Lymph node section stained with H&E, from a whole-slide image of a breast-cancer sentinel node. Magnification about 20×, about 0.25 mm across the frame.
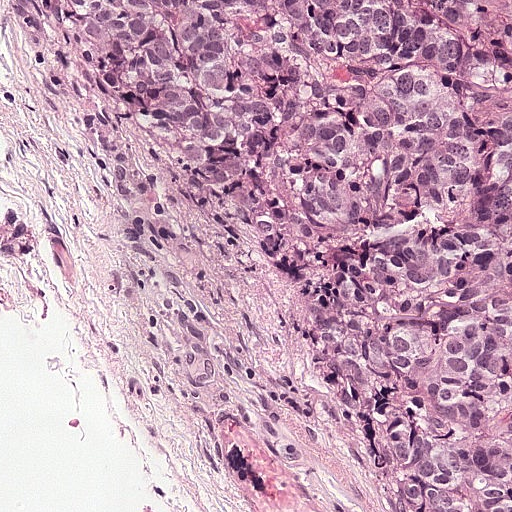
Metastatic tumour outline, simplified to 6 points and listed clockwise in crop pixels (x, y): (0, 0), (511, 0), (511, 511), (317, 511), (170, 260), (2, 36).
The annotated tumour makes up about 70% of the crop.